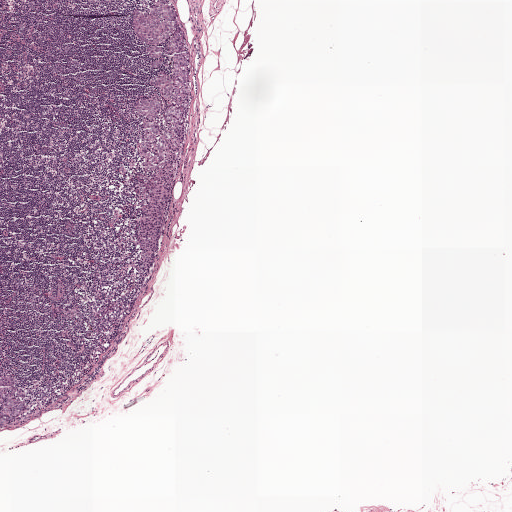
A 2.0-mm field of an H&E-stained sentinel lymph node from a breast-cancer patient (whole-slide image), shown at about 2.5×.
Boundaries of two metastatic tumour regions, simplified and listed clockwise, largest first: region 1: (169, 0), (190, 60), (186, 146), (166, 230), (160, 235), (155, 262), (146, 270), (139, 263), (136, 233), (142, 162), (141, 118), (136, 106), (145, 98), (158, 99), (162, 105), (158, 124), (164, 130), (167, 104), (151, 83), (156, 71), (130, 28), (131, 14), (140, 6); region 2: (0, 365), (2, 372), (15, 375), (24, 383), (31, 400), (26, 413), (12, 424), (0, 427).
About 5% of the image area is annotated as tumour.